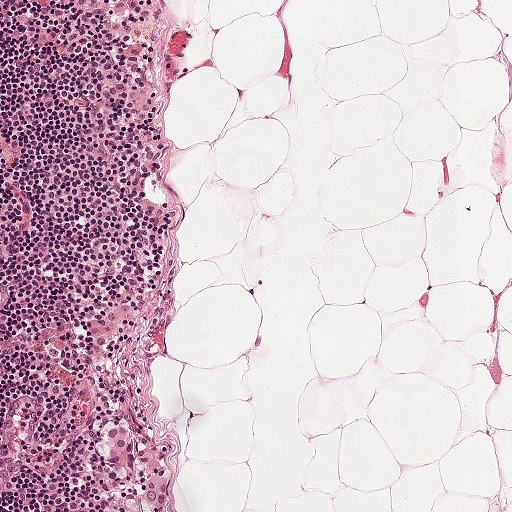
This is a crop of a whole-slide image: an H&E-stained breast-cancer sentinel lymph node section at roughly 10× magnification (the crop spans about 0.5 mm).
Question: Show where the tumour is in this image.
Answer: Two metastatic tumour regions, each outlined as a closed clockwise path in crop pixels (x, y), largest first: region 1: (133, 412), (136, 427), (135, 450), (140, 462), (171, 476), (172, 492), (167, 506), (158, 510), (146, 507), (141, 498), (139, 484), (133, 474), (126, 470), (105, 469), (94, 458), (94, 453), (101, 434), (111, 419), (120, 413); region 2: (121, 504), (138, 504), (144, 511), (110, 511).
Under 5% of this field is tumour.